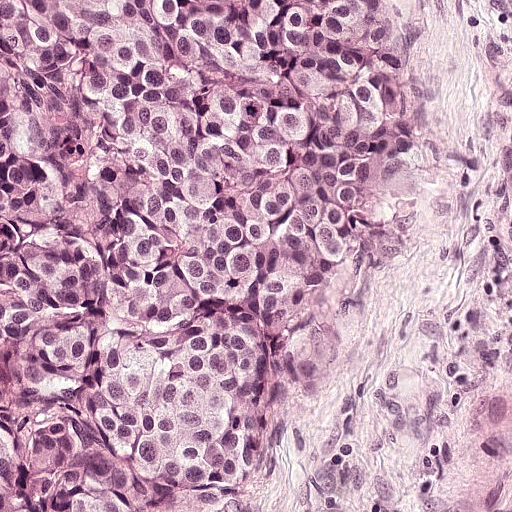
Lymph node section stained with H&E, from a whole-slide image of a breast-cancer sentinel node. Magnification about 20×, about 0.25 mm across the frame.
Metastatic tumour outline, simplified to 7 points and listed clockwise in crop pixels (x, y): (0, 0), (406, 0), (412, 214), (391, 282), (254, 468), (152, 508), (0, 511).
The annotated tumour makes up about 70% of the crop.